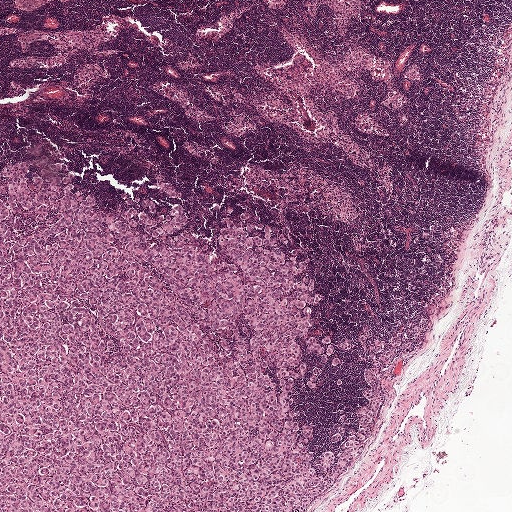
H&E-stained section of a sentinel lymph node (breast cancer), from a whole-slide image, viewed at about 2.5×: the field is about 2.0 mm across.
Question: Is there metastatic carcinoma in this field?
Answer: Yes.
Boundaries of three metastatic tumour regions, simplified and listed clockwise, largest first: region 1: (64, 163), (106, 210), (150, 193), (195, 234), (243, 210), (290, 235), (326, 299), (315, 324), (352, 343), (317, 388), (295, 391), (312, 468), (357, 429), (363, 325), (387, 339), (426, 324), (426, 342), (387, 367), (363, 454), (305, 511), (0, 511), (0, 166); region 2: (161, 181), (167, 182), (172, 184), (179, 192), (181, 193), (181, 200), (172, 199), (166, 195), (161, 187); region 3: (337, 427), (343, 427), (344, 429), (344, 434), (337, 443), (331, 444), (327, 439), (328, 436), (335, 432), (337, 429).
About 40% of this field is tumour.